Question: 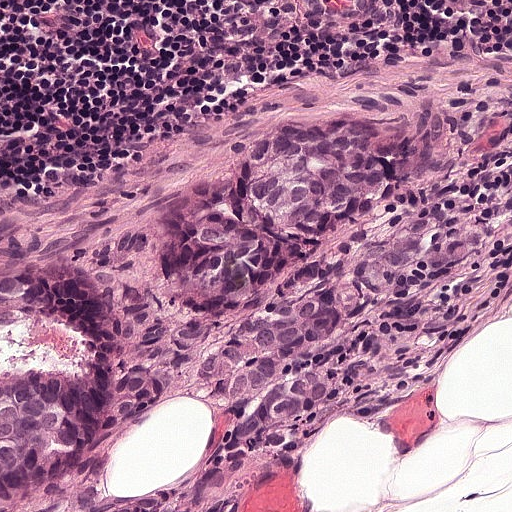
H&E-stained section of a sentinel lymph node (breast cancer), from a whole-slide image, viewed at about 20×: the field is about 0.25 mm across.
About how much of this crop is taken up by metastatic carcinoma?

Choices:
 (A) none: no tumour is outlined
 (B) about 25% to 45%
 (C) about 50% or more
 (D) about 10% to 20%
 (E) about 5% or less

Answer: (B) about 25% to 45%
About 35% of the field is tumour.
One metastatic tumour region; its boundary, reduced to 23 corners and listed clockwise: (284, 126), (403, 132), (428, 212), (408, 264), (325, 332), (322, 397), (298, 420), (256, 425), (199, 373), (99, 456), (94, 485), (138, 509), (218, 460), (233, 483), (219, 511), (0, 511), (0, 236), (78, 276), (108, 310), (120, 357), (158, 338), (178, 304), (170, 204).